A 0.5-mm field of an H&E-stained sentinel lymph node from a breast-cancer patient (whole-slide image), shown at about 10×.
Image:
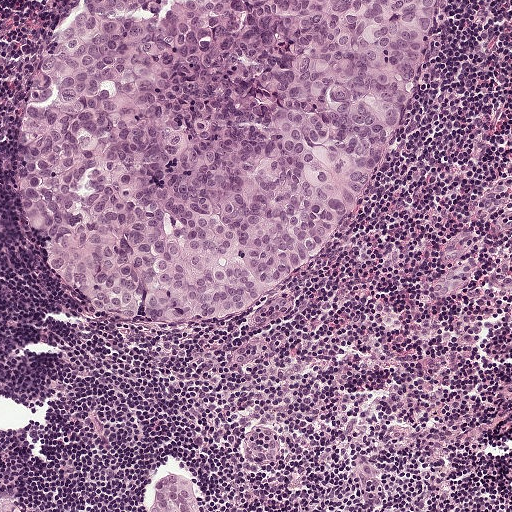
Question:
Does this lymph node field contain metastatic tumour?
Answer:
Yes.
Boundaries of three metastatic tumour regions, simplified and listed clockwise, largest first: region 1: (68, 0), (434, 0), (395, 150), (328, 256), (233, 319), (163, 329), (132, 329), (70, 292), (21, 208), (14, 98); region 2: (185, 475), (195, 486), (198, 499), (205, 511), (152, 511), (154, 504), (153, 485), (157, 476); region 3: (4, 498), (8, 498), (8, 499), (10, 499), (12, 501), (14, 501), (18, 504), (20, 504), (21, 506), (23, 506), (25, 508), (27, 511), (0, 511), (0, 499).
The annotated tumour makes up about 40% of the crop.